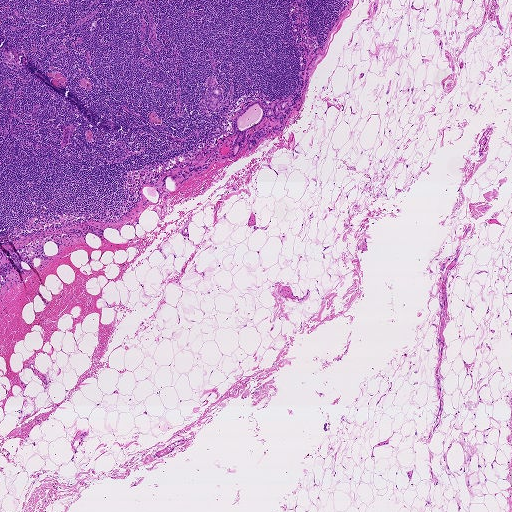
This is a crop of a whole-slide image: an H&E-stained breast-cancer sentinel lymph node section at roughly 2.5× magnification (the crop spans about 1.9 mm).
Three metastatic tumour regions, each outlined as a closed clockwise path in crop pixels (x, y), largest first: region 1: (256, 100), (260, 100), (264, 108), (273, 108), (280, 101), (288, 100), (287, 106), (281, 111), (284, 114), (283, 122), (278, 123), (273, 116), (264, 118), (259, 124), (246, 132), (245, 138), (241, 143), (239, 151), (234, 156), (231, 153), (237, 135), (233, 130), (233, 119), (247, 105); region 2: (209, 78), (215, 79), (218, 86), (222, 89), (220, 105), (216, 109), (209, 109), (204, 102), (204, 94), (208, 86), (205, 80); region 3: (261, 127), (263, 127), (267, 130), (267, 135), (260, 139), (255, 139), (256, 143), (256, 145), (249, 150), (245, 144), (246, 141), (252, 138), (251, 137), (253, 133).
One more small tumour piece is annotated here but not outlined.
Under 5% of this field is tumour.